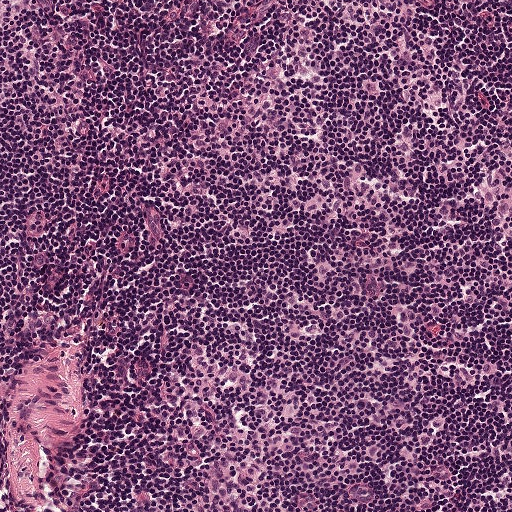
A 0.5-mm field of an H&E-stained sentinel lymph node from a breast-cancer patient (whole-slide image), shown at about 10×.